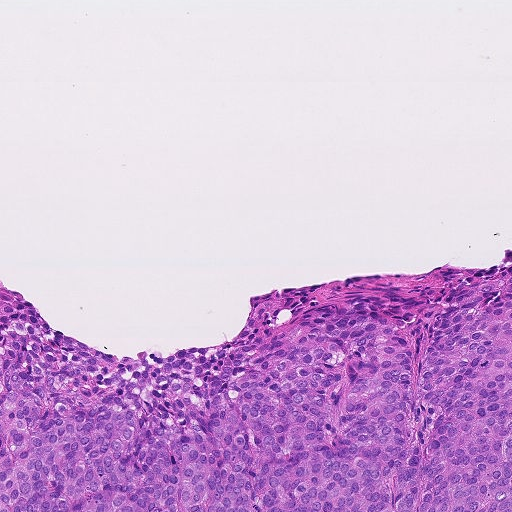
A 0.46-mm field of an H&E-stained sentinel lymph node from a breast-cancer patient (whole-slide image), shown at about 10×.
Metastatic tumour is annotated in this field.
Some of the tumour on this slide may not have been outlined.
Tumour region outline (a closed clockwise path, crop pixels): (511, 254), (511, 511), (0, 511), (0, 289), (106, 355), (172, 356), (241, 334), (248, 299), (280, 288), (485, 267).
The annotated tumour makes up about 40% of the crop.